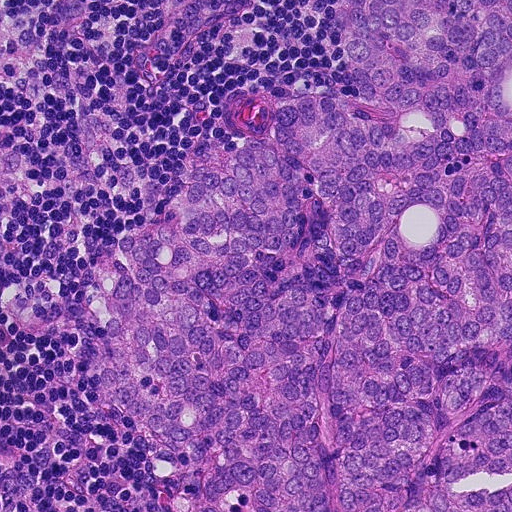
This is a crop of a whole-slide image: an H&E-stained breast-cancer sentinel lymph node section at roughly 20× magnification (the crop spans about 0.23 mm).
Question: Trace the edge of each tumour region in this crop, as (x, y) pixel points.
Answer: One metastatic tumour region; its boundary, reduced to 19 corners and listed clockwise: (333, 0), (511, 0), (511, 511), (167, 511), (130, 420), (96, 401), (60, 334), (23, 326), (4, 292), (32, 267), (68, 283), (105, 272), (117, 236), (176, 194), (188, 158), (216, 132), (254, 126), (272, 93), (356, 98).
About 65% of this field is tumour.